Question: 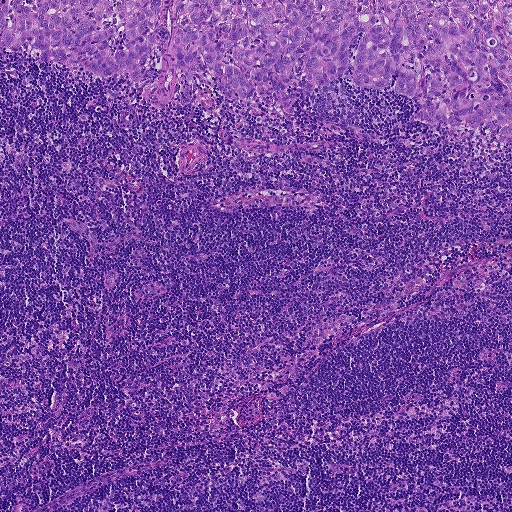
A 0.93-mm field of an H&E-stained sentinel lymph node from a breast-cancer patient (whole-slide image), shown at about 5×.
About how much of this crop is taken up by metastatic carcinoma?

Choices:
 (A) about 5% or less
 (B) none: no tumour is outlined
 (C) about 50% or more
 (D) about 25% to 45%
 (E) about 10% to 20%

Answer: (E) about 10% to 20%
About 20% of the field is tumour.
The outlined metastatic tumour's edge, as a closed clockwise path of 23 points: (0, 0), (511, 0), (511, 138), (483, 126), (454, 130), (441, 117), (423, 124), (415, 118), (417, 100), (358, 87), (349, 73), (312, 90), (292, 86), (295, 114), (253, 91), (226, 98), (207, 75), (149, 103), (142, 96), (164, 63), (152, 80), (133, 84), (0, 49).